Question: 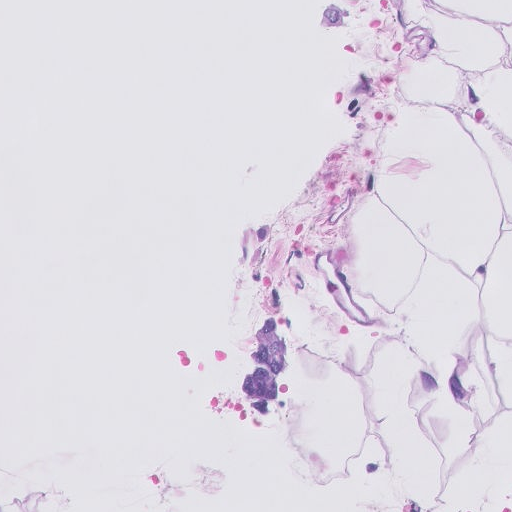
About what magnification does this crop show?

Choices:
 (A) about 5×
 (B) about 20×
 (C) about 2.5×
 (D) about 10×
 (E) about 40×

Answer: (B) about 20×
This is a crop of a whole-slide image: an H&E-stained breast-cancer sentinel lymph node section at roughly 20× magnification (the crop spans about 0.26 mm).
Two metastatic tumour regions, each outlined as a closed clockwise path in crop pixels (x, y), largest first: region 1: (258, 282), (311, 299), (286, 428), (221, 414); region 2: (312, 0), (367, 0), (366, 42), (308, 38).
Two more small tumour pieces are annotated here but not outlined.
Tumour covers about 5% of the frame.
Question: 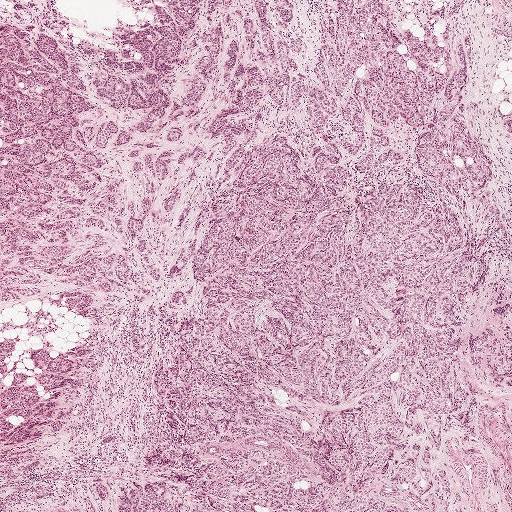
About what magnification does this crop show?

Choices:
 (A) about 10×
 (B) about 5×
 (C) about 20×
 (D) about 40×
 (E) about 2.5×

Answer: (E) about 2.5×
A 2.0-mm field of an H&E-stained sentinel lymph node from a breast-cancer patient (whole-slide image), shown at about 2.5×.
Question: 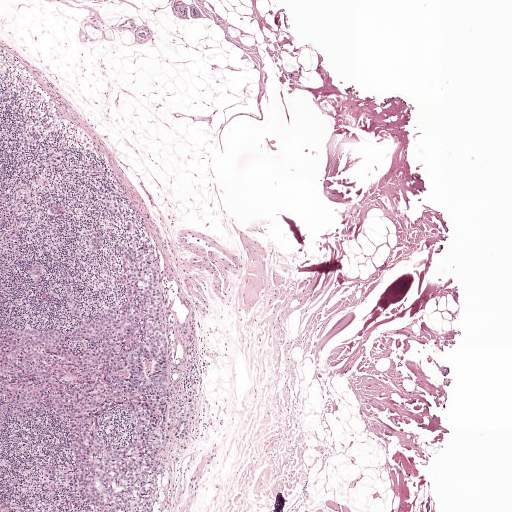
About what magnification does this crop show?

Choices:
 (A) about 2.5×
 (B) about 5×
 (C) about 10×
 (D) about 40×
 (E) about 20×

Answer: (A) about 2.5×
This is a crop of a whole-slide image: an H&E-stained breast-cancer sentinel lymph node section at roughly 2.5× magnification (the crop spans about 2.0 mm).
The eight largest tumour regions' boundaries, simplified and listed clockwise, largest first: region 1: (151, 240), (173, 361), (168, 415), (176, 406), (155, 511), (91, 511), (72, 467), (42, 471), (51, 460), (71, 464), (59, 448), (69, 426), (34, 408), (21, 426), (9, 404), (0, 431), (0, 325), (71, 327), (66, 290), (88, 316), (117, 307), (115, 241); region 2: (38, 129), (43, 134), (43, 140), (40, 145), (28, 151), (22, 151), (18, 139), (21, 133); region 3: (109, 190), (118, 193), (121, 200), (120, 213), (114, 215), (108, 215), (104, 211), (103, 199), (105, 193); region 4: (37, 261), (46, 268), (46, 275), (44, 281), (40, 284), (30, 280), (26, 275), (27, 269); region 5: (46, 152), (62, 152), (65, 158), (58, 168), (52, 169), (43, 163), (43, 156); region 6: (104, 232), (107, 237), (106, 242), (96, 250), (89, 250), (84, 248), (85, 242), (90, 237); region 7: (55, 201), (64, 202), (67, 208), (66, 214), (60, 218), (54, 218), (48, 215), (47, 210), (50, 204); region 8: (185, 420), (187, 421), (190, 426), (189, 431), (186, 436), (182, 438), (175, 436), (174, 431), (176, 422).
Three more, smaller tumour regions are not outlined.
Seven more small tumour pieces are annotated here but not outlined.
About 10% of this field is tumour.
Question: 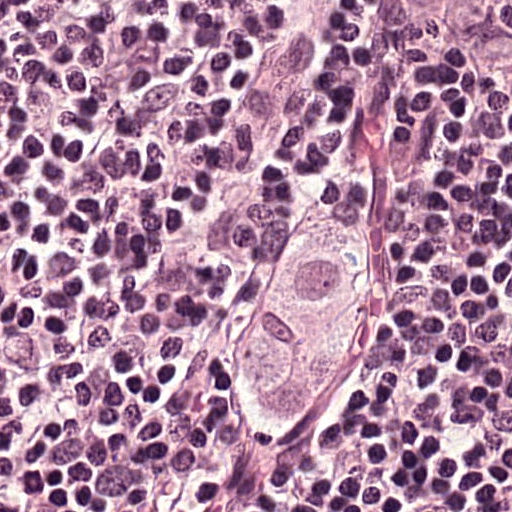
About what magnification does this crop show?

Choices:
 (A) about 40×
 (B) about 2.5×
 (C) about 20×
 (D) about 10×
 (E) about 5×

Answer: (A) about 40×
A 0.12-mm field of an H&E-stained sentinel lymph node from a breast-cancer patient (whole-slide image), shown at about 40×.
Boundaries of two metastatic tumour regions, simplified and listed clockwise, largest first: region 1: (316, 202), (382, 220), (397, 257), (397, 286), (384, 336), (356, 389), (319, 431), (282, 453), (237, 439), (219, 412), (216, 378), (271, 236), (282, 220); region 2: (511, 0), (511, 37), (473, 37), (466, 35), (451, 35), (448, 31), (425, 27), (425, 5), (422, 1).
About 15% of the image area is annotated as tumour.